H&E-stained section of a sentinel lymph node (breast cancer), from a whole-slide image, viewed at about 5×: the field is about 1 mm across.
Image:
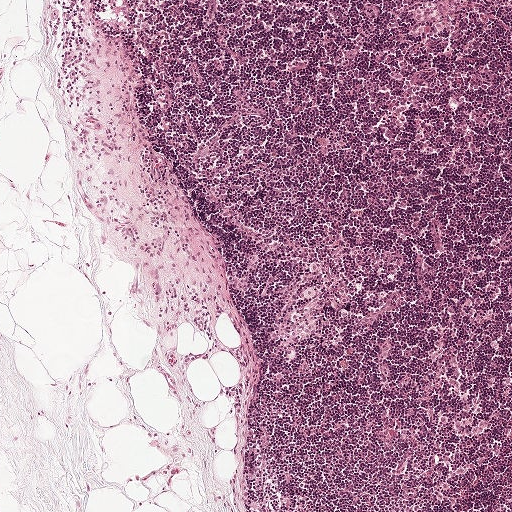
Question:
Is any metastatic breast cancer visible in this crop?
Answer:
No, this field holds no outlined metastasis.